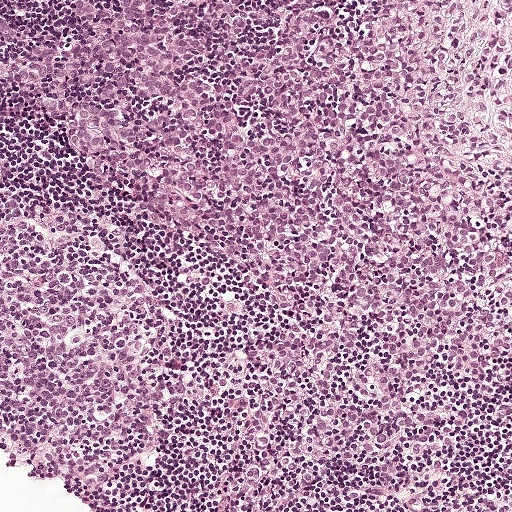
This is a crop of a whole-slide image: an H&E-stained breast-cancer sentinel lymph node section at roughly 10× magnification (the crop spans about 0.5 mm).
The outlined metastatic tumour's edge, as a closed clockwise path of 15 points: (67, 0), (436, 0), (405, 100), (427, 134), (511, 174), (511, 303), (450, 334), (413, 328), (363, 284), (244, 276), (106, 182), (73, 176), (36, 136), (15, 68), (21, 44).
About 40% of this field is tumour.